Question: 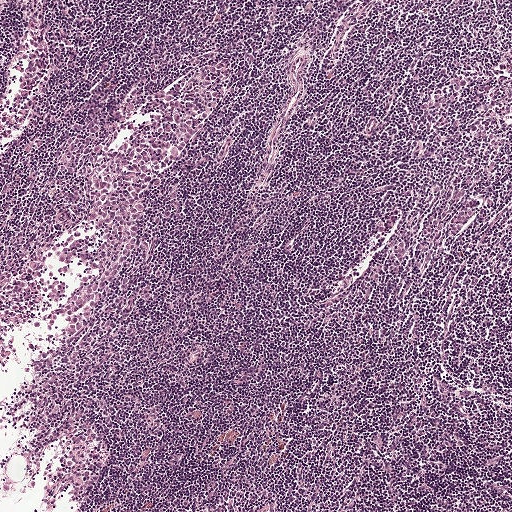
Which magnification is this H&E lymph node field most likely shown at?

Choices:
 (A) about 2.5×
 (B) about 40×
 (C) about 10×
 (D) about 20×
 (E) about 5×

Answer: (E) about 5×
Lymph node section stained with H&E, from a whole-slide image of a breast-cancer sentinel node. Magnification about 5×, about 1 mm across the frame.